A 1-mm field of an H&E-stained sentinel lymph node from a breast-cancer patient (whole-slide image), shown at about 5×.
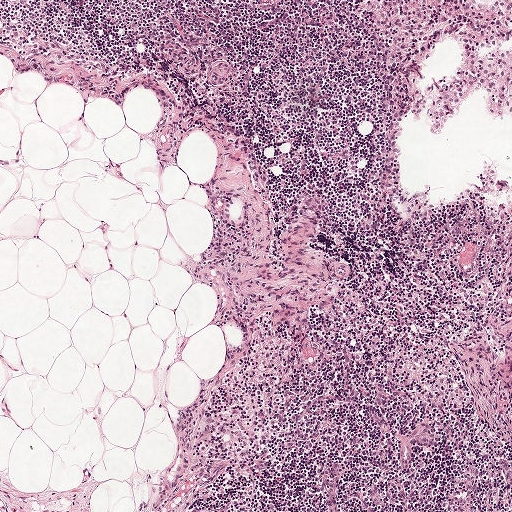
Question: Is any metastatic breast cancer visible in this crop?
Answer: No: no metastatic tumour is outlined anywhere in this field.